Question: 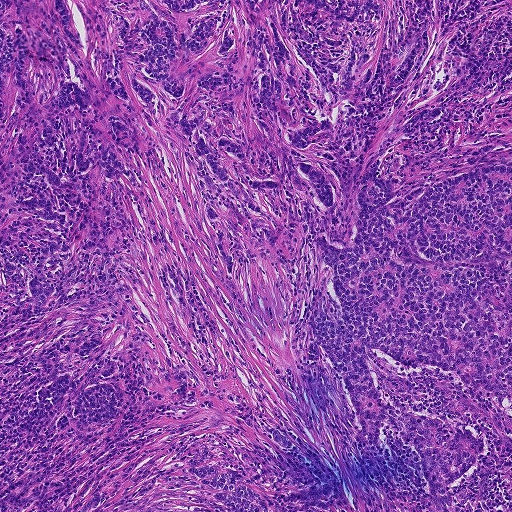
Lymph node section stained with H&E, from a whole-slide image of a breast-cancer sentinel node. Magnification about 5×, about 0.93 mm across the frame.
Estimate the proportion of this field that is metastatic tumour.

Choices:
 (A) about 10% to 20%
 (B) about 25% to 45%
 (C) about 5% or less
 (D) none: no tumour is outlined
 (E) about 50% or more

Answer: (E) about 50% or more
About 60% of the field is tumour.
Boundaries of two metastatic tumour regions, simplified and listed clockwise, largest first: region 1: (0, 0), (482, 0), (400, 106), (457, 106), (388, 122), (375, 153), (401, 192), (511, 152), (511, 511), (429, 511), (394, 426), (372, 454), (307, 364), (314, 202), (221, 194), (233, 281), (146, 124), (42, 333), (112, 344), (137, 402), (14, 459); region 2: (194, 453), (211, 454), (229, 459), (269, 499), (274, 511), (159, 511), (190, 505), (203, 492), (189, 480), (180, 464).